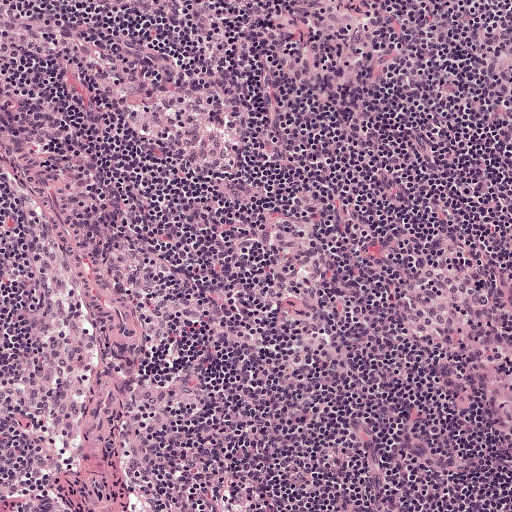
H&E-stained section of a sentinel lymph node (breast cancer), from a whole-slide image, viewed at about 10×: the field is about 0.5 mm across.